Lymph node section stained with H&E, from a whole-slide image of a breast-cancer sentinel node. Magnification about 10×, about 0.5 mm across the frame.
Image:
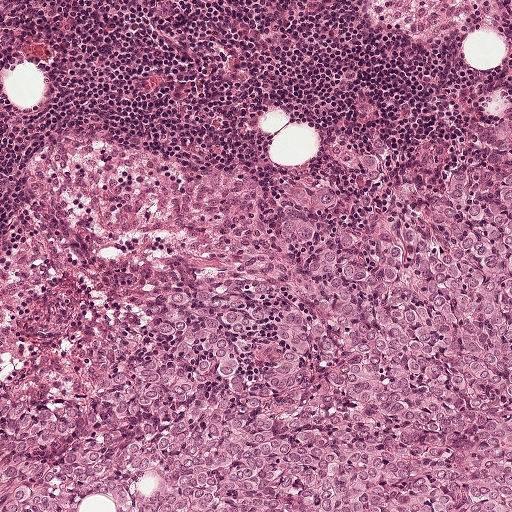
Question:
Describe where the metastatic carcinoma lies in this crop.
Answer:
One metastatic tumour region; its boundary, reduced to 23 corners and listed clockwise: (511, 121), (511, 511), (0, 511), (0, 387), (52, 391), (144, 351), (152, 292), (182, 275), (299, 278), (272, 224), (268, 180), (281, 168), (300, 162), (350, 182), (355, 154), (377, 138), (391, 148), (386, 205), (424, 223), (435, 211), (422, 198), (443, 180), (466, 125).
About 50% of the image area is annotated as tumour.